Image:
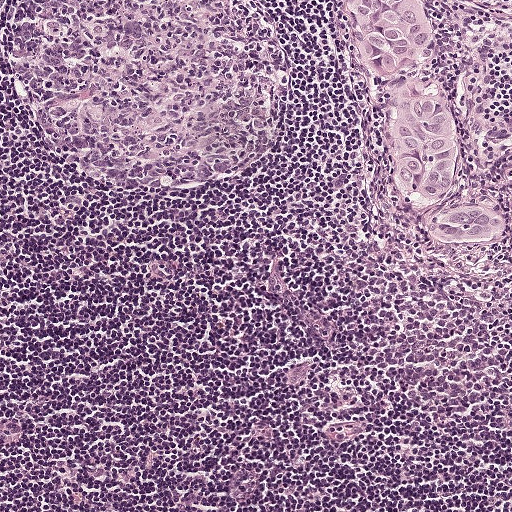
This is a crop of a whole-slide image: an H&E-stained breast-cancer sentinel lymph node section at roughly 10× magnification (the crop spans about 0.5 mm).
Question:
Is any metastatic breast cancer visible in this crop?
Answer:
Yes.
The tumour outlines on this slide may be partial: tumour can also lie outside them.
Metastatic tumour outline, simplified to 19 points and listed clockwise in crop pixels (x, y): (351, 0), (422, 0), (435, 39), (434, 53), (424, 64), (424, 86), (444, 94), (462, 140), (455, 192), (440, 205), (481, 204), (506, 216), (503, 228), (464, 241), (439, 237), (397, 191), (390, 131), (366, 46), (352, 20).
About 5% of the image area is annotated as tumour.